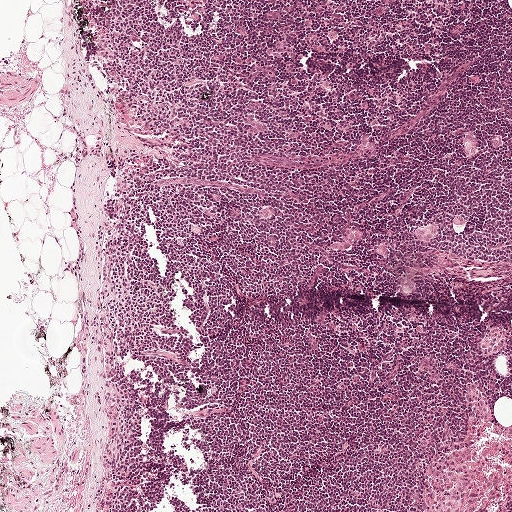
A 1-mm field of an H&E-stained sentinel lymph node from a breast-cancer patient (whole-slide image), shown at about 5×.
Boundaries of five metastatic tumour regions, simplified and listed clockwise, largest first: region 1: (429, 222), (437, 228), (437, 236), (435, 238), (430, 238), (427, 242), (416, 238), (414, 232), (416, 227); region 2: (355, 228), (359, 229), (362, 232), (362, 235), (354, 242), (349, 242), (350, 244), (350, 248), (342, 250), (333, 248), (330, 246), (332, 243), (336, 241), (348, 242), (347, 241), (347, 238), (348, 231); region 3: (465, 132), (471, 132), (477, 138), (475, 144), (476, 150), (471, 156), (465, 155), (461, 145), (462, 138); region 4: (271, 205), (275, 207), (276, 210), (273, 217), (268, 219), (260, 218), (258, 216), (258, 212), (261, 207); region 5: (379, 243), (388, 246), (389, 253), (389, 257), (382, 257), (379, 255), (378, 252), (373, 250), (374, 245).
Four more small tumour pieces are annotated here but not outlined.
Under 5% of the image area is annotated as tumour.